Question: 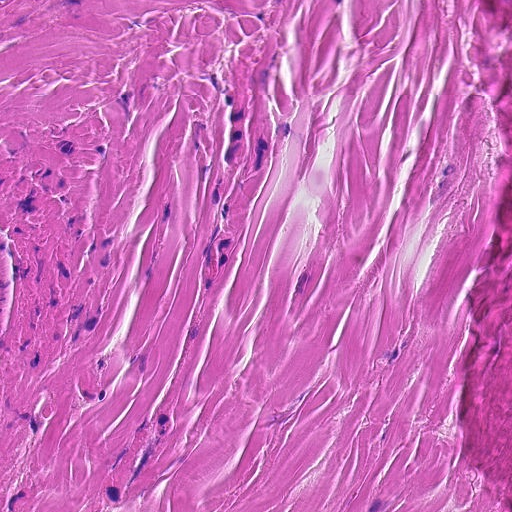
A 0.23-mm field of an H&E-stained sentinel lymph node from a breast-cancer patient (whole-slide image), shown at about 20×.
About how much of this crop is taken up by metastatic carcinoma?

Choices:
 (A) about 10% to 20%
 (B) none: no tumour is outlined
 (C) about 25% to 45%
 (D) about 50% or more
 (E) about 5% or less

Answer: (B) none: no tumour is outlined
No metastatic tumour is outlined in this field.